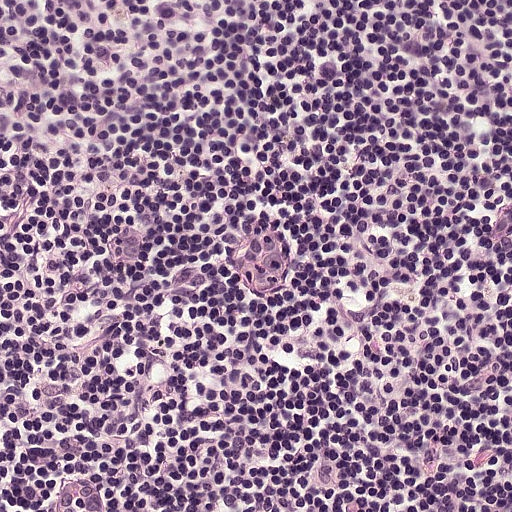
A 0.25-mm field of an H&E-stained sentinel lymph node from a breast-cancer patient (whole-slide image), shown at about 20×.